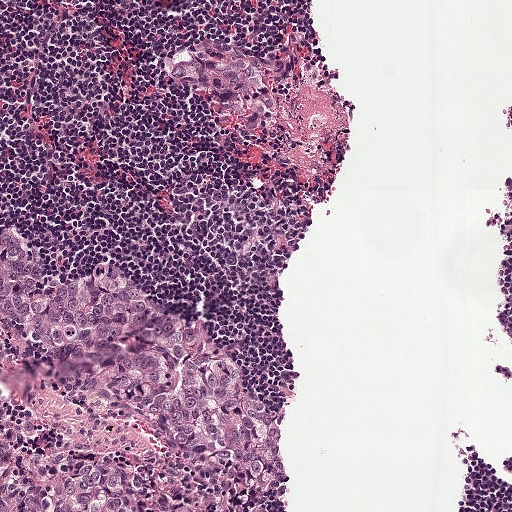
This is a crop of a whole-slide image: an H&E-stained breast-cancer sentinel lymph node section at roughly 10× magnification (the crop spans about 0.5 mm).
Outlines of two tumour regions, largest first (closed clockwise paths, crop pixels): region 1: (24, 230), (46, 278), (111, 264), (142, 300), (215, 346), (277, 443), (275, 467), (228, 505), (266, 511), (0, 511), (0, 404), (87, 452), (146, 460), (162, 455), (162, 440), (147, 420), (84, 407), (56, 383), (0, 311), (0, 235); region 2: (200, 37), (210, 37), (234, 56), (294, 58), (294, 81), (273, 98), (268, 130), (256, 139), (248, 139), (234, 128), (215, 105), (168, 80), (166, 65), (185, 48), (196, 44).
About 20% of the image area is annotated as tumour.